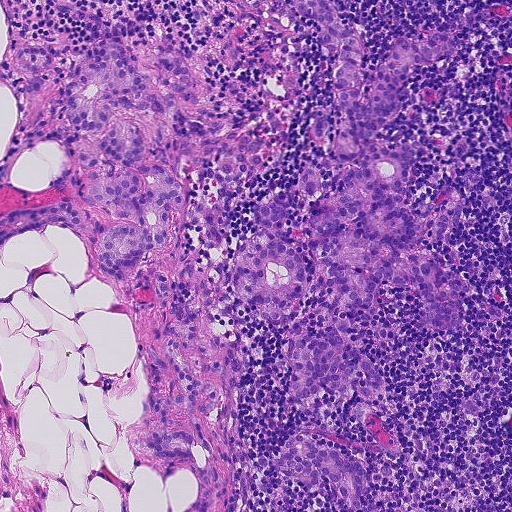
H&E-stained section of a sentinel lymph node (breast cancer), from a whole-slide image, viewed at about 10×: the field is about 0.46 mm across.
Question: Where is the metastatic tumour in this field?
Answer: Two metastatic tumour regions, each outlined as a closed clockwise path in crop pixels (x, y), largest first: region 1: (102, 38), (136, 58), (177, 51), (209, 81), (200, 115), (174, 107), (180, 141), (240, 128), (283, 149), (240, 176), (180, 162), (184, 215), (141, 269), (172, 274), (198, 254), (192, 278), (217, 292), (209, 320), (240, 344), (229, 511), (178, 511), (194, 476), (157, 476), (128, 446), (149, 386), (78, 236), (39, 228), (0, 254), (19, 44), (56, 57), (70, 85); region 2: (294, 0), (331, 0), (370, 71), (406, 34), (459, 38), (376, 136), (422, 141), (420, 214), (466, 199), (457, 239), (416, 251), (511, 315), (469, 297), (443, 336), (414, 295), (376, 291), (350, 345), (402, 449), (356, 455), (357, 511), (277, 473), (301, 424), (374, 442), (350, 390), (290, 400), (294, 322), (248, 310), (230, 254), (252, 200), (288, 191), (312, 276), (320, 197), (298, 184), (334, 138), (313, 118), (336, 112).
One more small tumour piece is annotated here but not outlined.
About 45% of this field is tumour.